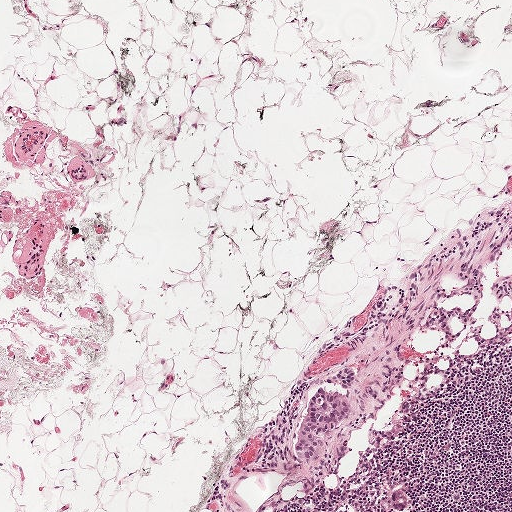
A 1-mm field of an H&E-stained sentinel lymph node from a breast-cancer patient (whole-slide image), shown at about 5×.
Question: Is there metastatic carcinoma in this field?
Answer: Yes.
Tumour region outline (a closed clockwise path, crop pixels): (353, 364), (357, 366), (354, 388), (356, 407), (351, 419), (331, 436), (321, 456), (313, 457), (311, 461), (297, 460), (295, 452), (299, 427), (315, 385), (341, 368).
Tumour covers under 5% of the frame.